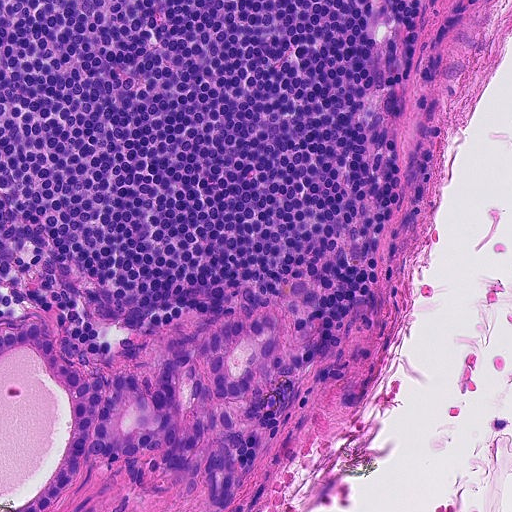
This is a crop of a whole-slide image: an H&E-stained breast-cancer sentinel lymph node section at roughly 20× magnification (the crop spans about 0.23 mm).
Metastatic tumour outline, simplified to 24 points and listed clockwise in crop pixels (x, y): (277, 316), (271, 366), (250, 393), (218, 405), (248, 432), (236, 446), (239, 498), (227, 509), (180, 492), (184, 475), (158, 466), (159, 450), (122, 464), (87, 462), (49, 511), (0, 511), (0, 330), (52, 322), (61, 354), (86, 380), (122, 370), (154, 383), (157, 366), (211, 327).
About 15% of the image area is annotated as tumour.